Question: 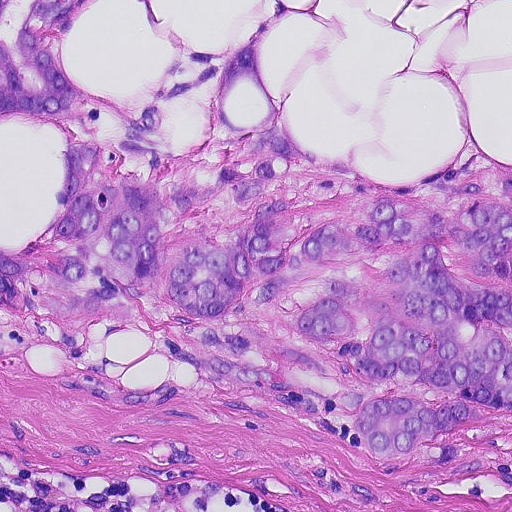
This is a crop of a whole-slide image: an H&E-stained breast-cancer sentinel lymph node section at roughly 20× magnification (the crop spans about 0.23 mm).
What fraction of the image area is metastatic tumour?

Choices:
 (A) none: no tumour is outlined
 (B) about 5% or less
 (C) about 25% to 45%
 (D) about 10% to 20%
 (E) about 50% or more

Answer: (C) about 25% to 45%
About 45% of the field is tumour.
Two metastatic tumour regions, each outlined as a closed clockwise path in crop pixels (x, y), largest first: region 1: (33, 0), (102, 0), (63, 43), (96, 142), (204, 67), (189, 51), (218, 60), (164, 108), (150, 138), (168, 160), (204, 136), (224, 70), (274, 0), (294, 10), (214, 108), (245, 130), (280, 106), (300, 150), (298, 214), (280, 228), (382, 198), (446, 212), (472, 182), (500, 192), (511, 176), (511, 415), (390, 464), (305, 394), (216, 382), (117, 322), (74, 333), (10, 314), (0, 249), (36, 241), (67, 194), (64, 132), (0, 118), (0, 34), (39, 84), (14, 40); region 2: (0, 0), (11, 0), (10, 6), (0, 19).